Image:
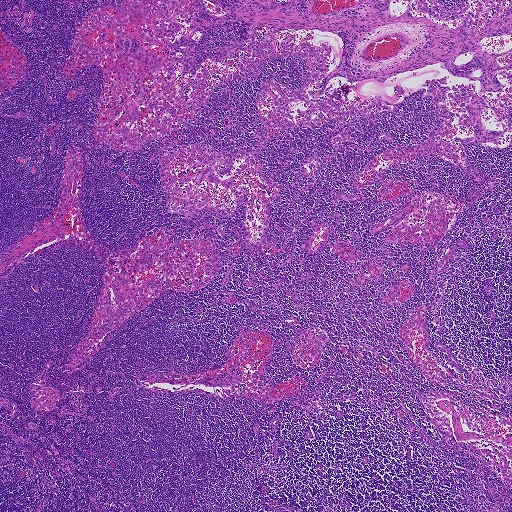
A 1.9-mm field of an H&E-stained sentinel lymph node from a breast-cancer patient (whole-slide image), shown at about 2.5×.
Question:
Does this lymph node field contain metastatic tumour?
Answer:
No, this field holds no outlined metastasis.